Question: 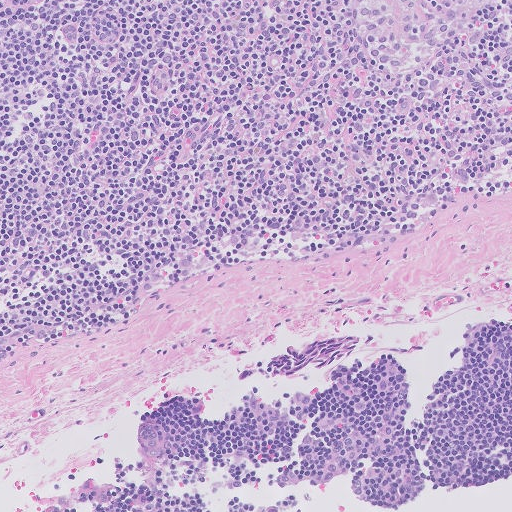
Which magnification is this H&E lymph node field most likely shown at?

Choices:
 (A) about 40×
 (B) about 10×
 (C) about 5×
 (D) about 2.5×
 (E) about 20×

Answer: (B) about 10×
H&E-stained section of a sentinel lymph node (breast cancer), from a whole-slide image, viewed at about 10×: the field is about 0.51 mm across.
Outlines of two tumour regions, largest first (closed clockwise paths, crop pixels): region 1: (377, 328), (373, 344), (309, 381), (259, 386), (229, 377), (246, 358), (315, 334); region 2: (268, 502), (308, 503), (308, 511), (248, 511).
Tumour covers under 5% of the frame.